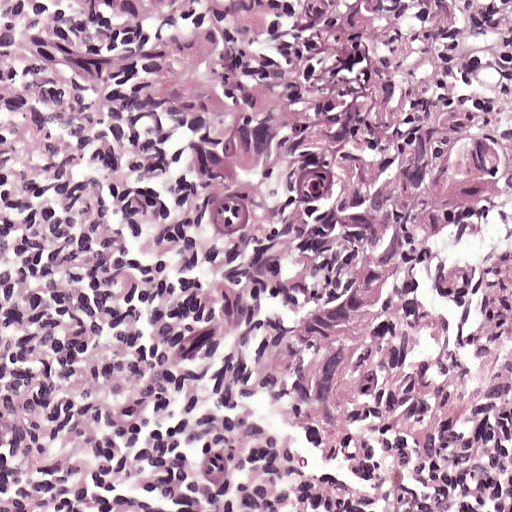
H&E-stained section of a sentinel lymph node (breast cancer), from a whole-slide image, viewed at about 20×: the field is about 0.25 mm across.
Tumour region outline (a closed clockwise path, crop pixels): (93, 0), (429, 0), (418, 44), (511, 170), (464, 230), (466, 386), (412, 419), (324, 446), (284, 424), (287, 338), (344, 194), (327, 160), (238, 192), (158, 123), (92, 20).
About 35% of this field is tumour.